Image:
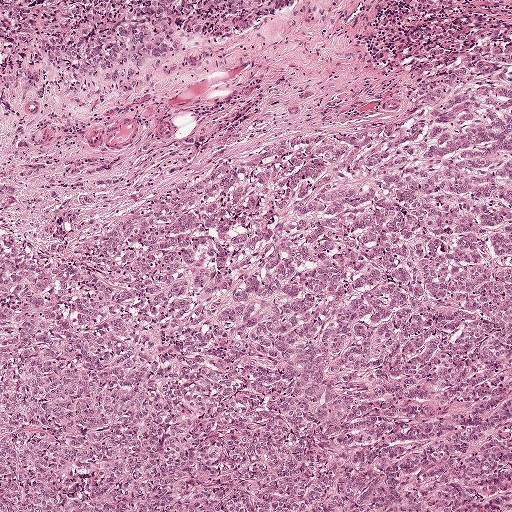
H&E-stained section of a sentinel lymph node (breast cancer), from a whole-slide image, viewed at about 5×: the field is about 1 mm across.
Question:
Does this lymph node field contain metastatic tumour?
Answer:
Yes.
Two metastatic tumour regions, each outlined as a closed clockwise path in crop pixels (x, y), largest first: region 1: (511, 41), (511, 511), (0, 511), (0, 241), (34, 259), (67, 252); region 2: (0, 0), (296, 0), (271, 25), (200, 58), (62, 79), (0, 98).
The annotated tumour makes up about 75% of the crop.